Image:
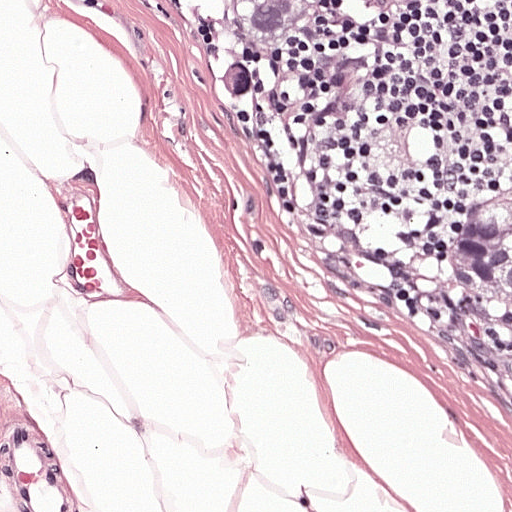
A 0.25-mm field of an H&E-stained sentinel lymph node from a breast-cancer patient (whole-slide image), shown at about 20×.
Question:
Show where the tumour is in this image.
Answer:
Two metastatic tumour regions, each outlined as a closed clockwise path in crop pixels (x, y), largest first: region 1: (511, 171), (511, 374), (456, 336), (434, 314), (420, 256), (427, 222), (450, 198); region 2: (255, 0), (452, 0), (435, 18), (296, 46), (284, 67), (280, 90), (263, 118), (236, 119), (216, 102), (214, 76), (228, 20).
The annotated tumour makes up about 10% of the crop.